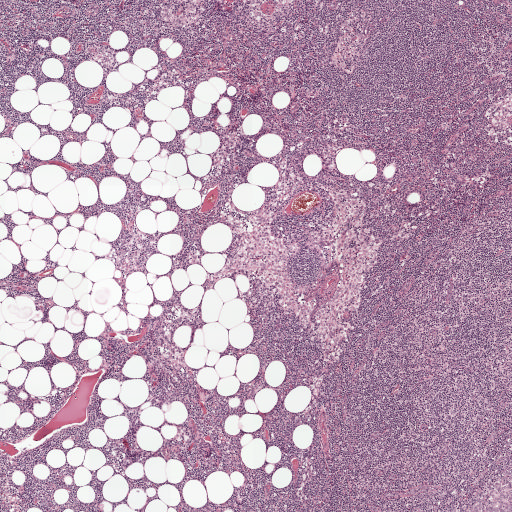
H&E-stained section of a sentinel lymph node (breast cancer), from a whole-slide image, viewed at about 2.5×: the field is about 2.0 mm across.
Metastatic tumour outline, simplified to 5 points and listed clockwise in crop pixels (x, y): (511, 459), (511, 511), (463, 511), (471, 500), (488, 486).
Under 5% of the image area is annotated as tumour.